Lymph node section stained with H&E, from a whole-slide image of a breast-cancer sentinel node. Magnification about 5×, about 1 mm across the frame.
Image:
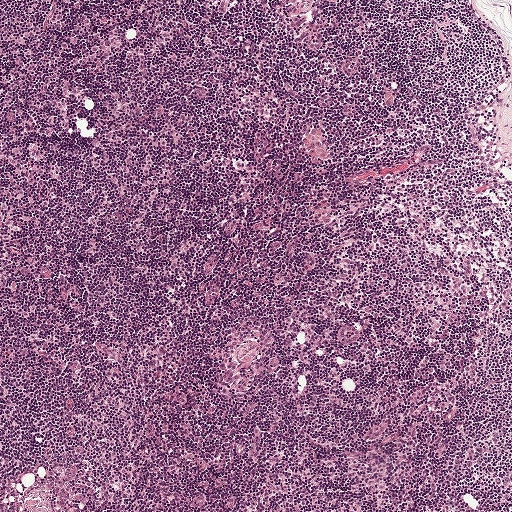
Question:
Is there metastatic carcinoma in this field?
Answer:
No. No metastatic tumour is outlined in this field.